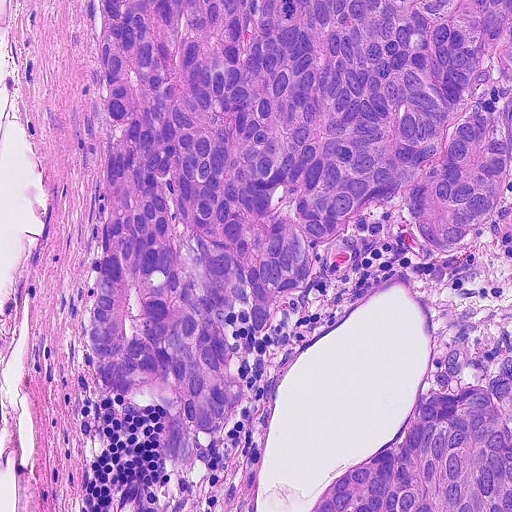
A 0.23-mm field of an H&E-stained sentinel lymph node from a breast-cancer patient (whole-slide image), shown at about 20×.
Boundaries of two metastatic tumour regions, simplified and listed clockwise, largest first: region 1: (93, 0), (511, 0), (511, 203), (493, 236), (454, 256), (413, 250), (397, 202), (328, 246), (266, 336), (250, 340), (246, 305), (224, 322), (244, 410), (189, 488), (164, 498), (164, 406), (122, 404), (93, 375), (87, 333), (107, 166); region 2: (483, 380), (511, 410), (511, 511), (307, 511), (348, 468), (382, 446), (407, 412), (442, 388).
The annotated tumour makes up about 55% of the crop.